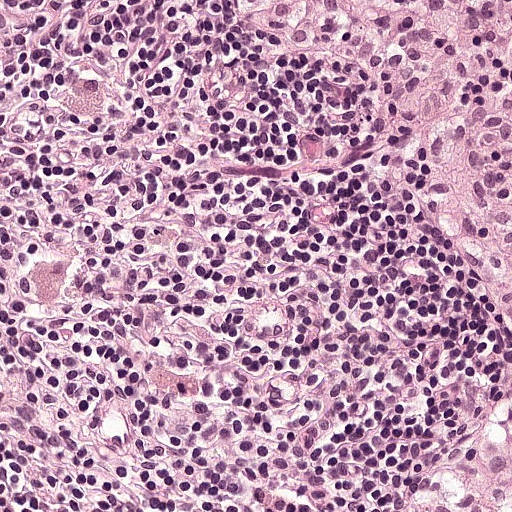
A 0.25-mm field of an H&E-stained sentinel lymph node from a breast-cancer patient (whole-slide image), shown at about 20×.